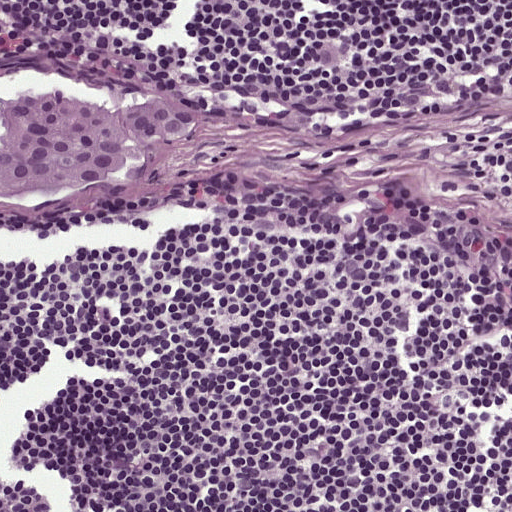
A 0.25-mm field of an H&E-stained sentinel lymph node from a breast-cancer patient (whole-slide image), shown at about 20×.
Question: Show where the tumour is in this image.
Answer: Tumour region outline (a closed clockwise path, crop pixels): (56, 89), (118, 104), (160, 96), (200, 112), (195, 130), (185, 140), (152, 148), (145, 160), (131, 163), (123, 178), (0, 196), (0, 102), (7, 96).
About 5% of this field is tumour.